Image:
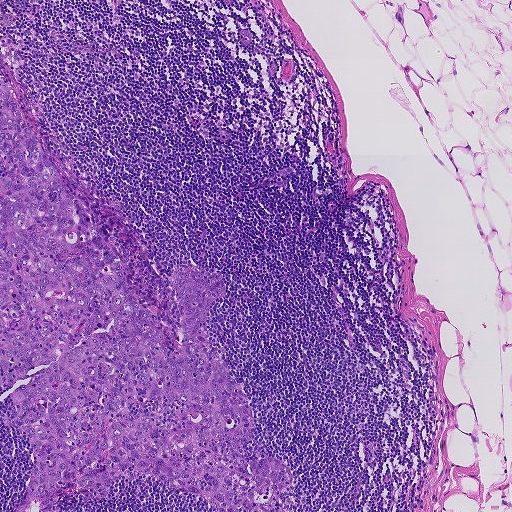
Lymph node section stained with H&E, from a whole-slide image of a breast-cancer sentinel node. Magnification about 5×, about 0.93 mm across the frame.
Question:
Show where the tumour is in this image.
Answer:
One metastatic tumour region; its boundary, reduced to 20 corners and listed clockwise: (0, 72), (52, 164), (116, 212), (149, 266), (168, 282), (173, 263), (221, 272), (209, 331), (255, 431), (235, 455), (291, 468), (286, 511), (220, 511), (140, 475), (113, 498), (64, 494), (60, 511), (12, 511), (33, 456), (2, 420).
The annotated tumour makes up about 25% of the crop.